Question: 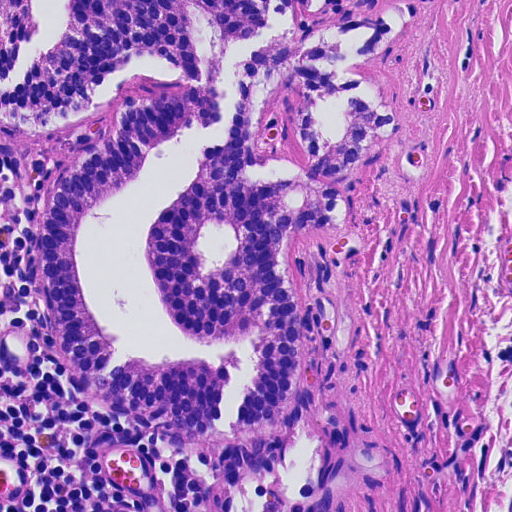
A 0.23-mm field of an H&E-stained sentinel lymph node from a breast-cancer patient (whole-slide image), shown at about 20×.
Roughly what share of this field is metastatic tumour?

Choices:
 (A) about 50% or more
 (B) none: no tumour is outlined
 (C) about 25% to 45%
 (D) about 5% or less
 (E) about 10% to 20%

Answer: (A) about 50% or more
Metastatic tumour outline, simplified to 24 points and listed clockwise in crop pixels (x, y): (0, 0), (413, 0), (382, 50), (348, 68), (390, 90), (396, 127), (344, 182), (346, 224), (286, 238), (320, 511), (227, 511), (231, 493), (93, 400), (52, 338), (40, 240), (62, 176), (112, 132), (118, 102), (178, 92), (185, 77), (138, 58), (98, 108), (38, 134), (0, 120).
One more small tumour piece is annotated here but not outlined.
About 50% of the field is tumour.